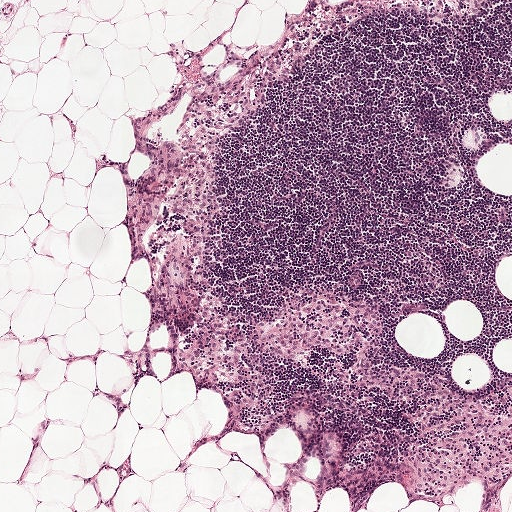
H&E-stained section of a sentinel lymph node (breast cancer), from a whole-slide image, viewed at about 5×: the field is about 1 mm across.